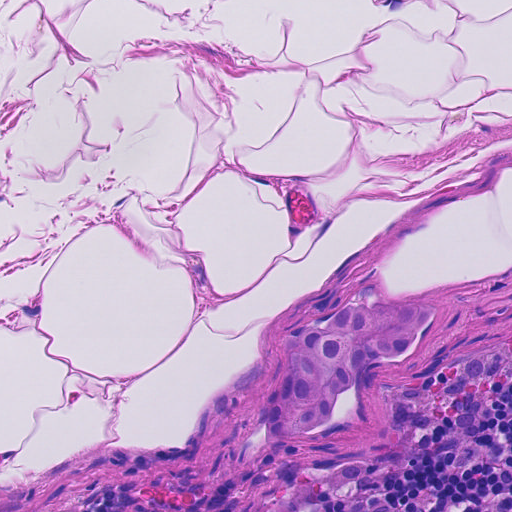
H&E-stained section of a sentinel lymph node (breast cancer), from a whole-slide image, viewed at about 20×: the field is about 0.23 mm across.
One metastatic tumour region; its boundary, reduced to 17 corners and listed clockwise: (388, 296), (440, 304), (435, 324), (421, 331), (414, 352), (399, 362), (382, 362), (365, 374), (328, 424), (281, 440), (262, 436), (255, 426), (254, 406), (278, 355), (279, 328), (333, 316), (345, 304).
About 5% of this field is tumour.